Image:
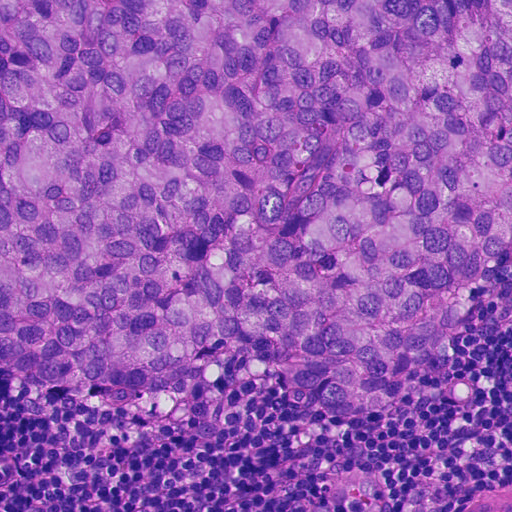
Lymph node section stained with H&E, from a whole-slide image of a breast-cancer sentinel node. Magnification about 20×, about 0.23 mm across the frame.
Question:
Which parts of this field are metastatic tumour?
Answer:
Metastatic tumour outline, simplified to 12 points and listed clockwise in crop pixels (x, y): (0, 0), (511, 0), (511, 260), (450, 337), (435, 382), (394, 410), (344, 418), (300, 396), (248, 342), (225, 350), (202, 391), (0, 367).
The annotated tumour makes up about 75% of the crop.